A 0.25-mm field of an H&E-stained sentinel lymph node from a breast-cancer patient (whole-slide image), shown at about 20×.
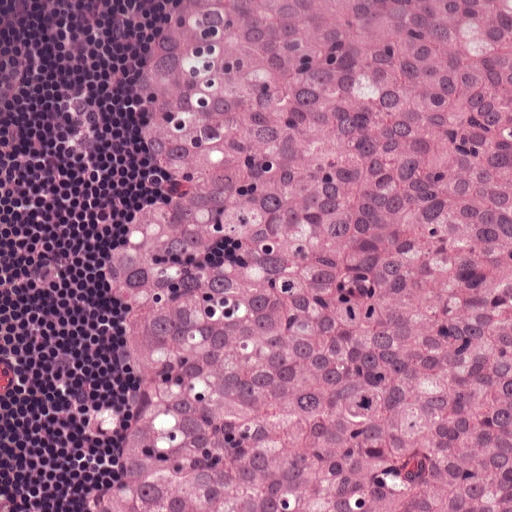
Question: Show where the tumour is in this image.
Answer: Tumour region outline (a closed clockwise path, crop pixels): (149, 0), (511, 0), (511, 511), (87, 511), (108, 364), (96, 268).
About 80% of the image area is annotated as tumour.